Image:
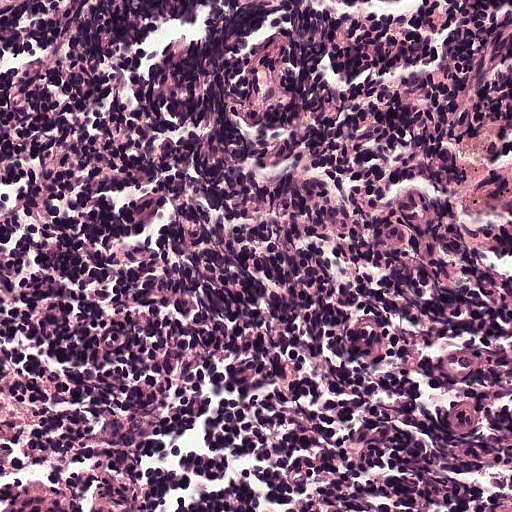
Lymph node section stained with H&E, from a whole-slide image of a breast-cancer sentinel node. Magnification about 20×, about 0.25 mm across the frame.
Question:
Is there metastatic carcinoma in this field?
Answer:
No: no metastatic tumour is outlined anywhere in this field.